Question: 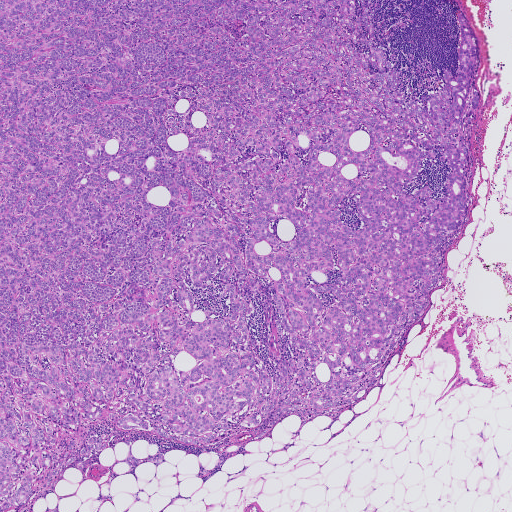
Which magnification is this H&E lymph node field most likely shown at?

Choices:
 (A) about 10×
 (B) about 2.5×
 (C) about 5×
 (D) about 20×
 (E) about 40×

Answer: (B) about 2.5×
This is a crop of a whole-slide image: an H&E-stained breast-cancer sentinel lymph node section at roughly 2.5× magnification (the crop spans about 1.9 mm).
Two metastatic tumour regions, each outlined as a closed clockwise path in crop pixels (x, y), largest first: region 1: (0, 0), (371, 0), (373, 47), (420, 101), (444, 68), (459, 74), (463, 14), (479, 100), (467, 213), (365, 397), (330, 429), (328, 414), (293, 413), (256, 440), (277, 405), (256, 434), (202, 445), (120, 429), (107, 410), (67, 433), (106, 449), (9, 510); region 2: (131, 438), (133, 441), (132, 446), (132, 454), (136, 458), (146, 460), (161, 453), (164, 453), (165, 455), (165, 460), (164, 462), (157, 466), (152, 463), (144, 462), (135, 468), (130, 468), (126, 462), (129, 448), (124, 442), (126, 439).
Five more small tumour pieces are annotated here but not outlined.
Tumour covers about 70% of the frame.
Question: 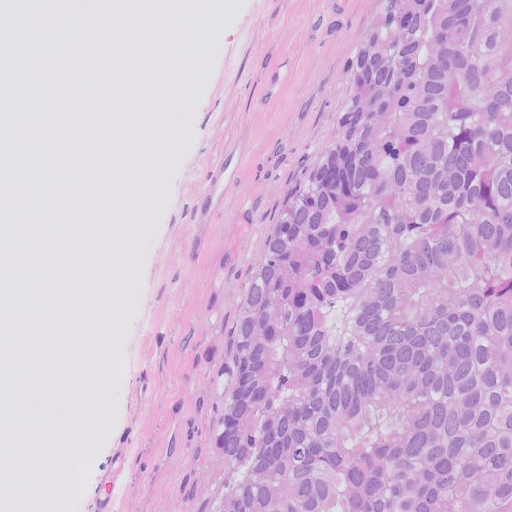
Which magnification is this H&E lymph node field most likely shown at?

Choices:
 (A) about 10×
 (B) about 40×
 (C) about 2.5×
 (D) about 20×
 (E) about 5×

Answer: (D) about 20×
Lymph node section stained with H&E, from a whole-slide image of a breast-cancer sentinel node. Magnification about 20×, about 0.26 mm across the frame.
One metastatic tumour region; its boundary, reduced to 5 corners and listed clockwise: (375, 0), (511, 0), (511, 511), (206, 511), (240, 278).
About 45% of the image area is annotated as tumour.
Question: 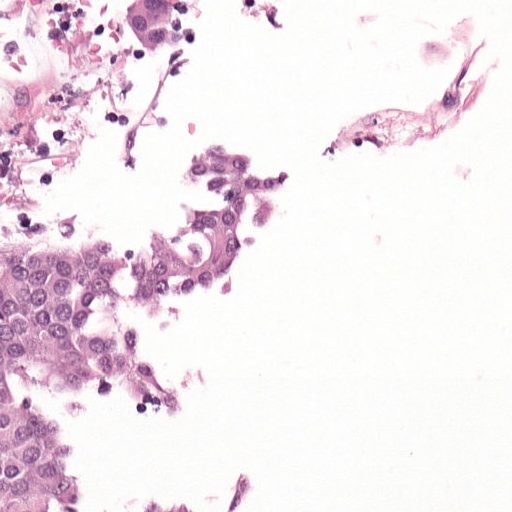
Which magnification is this H&E lymph node field most likely shown at?

Choices:
 (A) about 40×
 (B) about 20×
 (C) about 10×
 (D) about 5×
 (E) about 2.5×

Answer: (B) about 20×
Lymph node section stained with H&E, from a whole-slide image of a breast-cancer sentinel node. Magnification about 20×, about 0.25 mm across the frame.
Outlines of two tumour regions, largest first (closed clockwise paths, crop pixels): region 1: (0, 0), (225, 0), (169, 102), (174, 130), (144, 136), (145, 172), (122, 177), (113, 136), (45, 208), (80, 208), (131, 240), (146, 216), (172, 227), (194, 134), (303, 175), (181, 348), (209, 397), (200, 424), (87, 431), (121, 491), (254, 452), (267, 511), (0, 511); region 2: (226, 0), (282, 0), (287, 35), (240, 24).
Tumour covers about 40% of the frame.
Question: 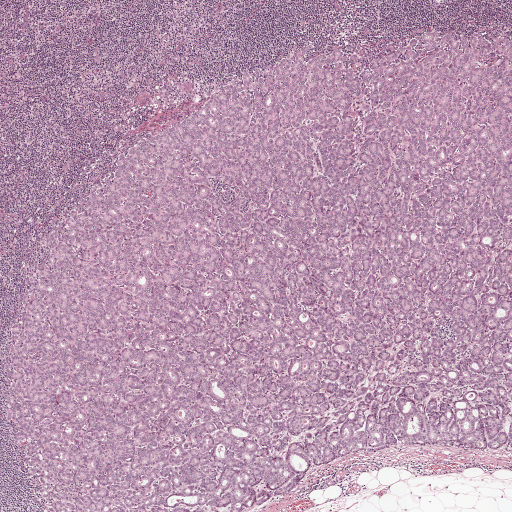
Which magnification is this H&E lymph node field most likely shown at?

Choices:
 (A) about 2.5×
 (B) about 5×
 (C) about 20×
 (D) about 40×
 (E) about 10×

Answer: (A) about 2.5×
H&E-stained section of a sentinel lymph node (breast cancer), from a whole-slide image, viewed at about 2.5×: the field is about 2.0 mm across.
Tumour region outline (a closed clockwise path, crop pixels): (441, 30), (511, 39), (511, 453), (355, 453), (247, 511), (36, 511), (1, 410), (6, 320), (38, 242), (94, 172), (242, 73), (309, 42), (306, 62), (335, 49), (371, 57).
The annotated tumour makes up about 75% of the crop.